Image:
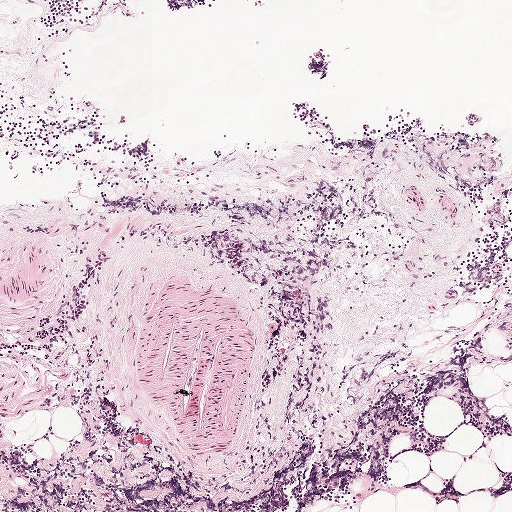
Lymph node section stained with H&E, from a whole-slide image of a breast-cancer sentinel node. Magnification about 5×, about 1 mm across the frame.
Question:
Is any metastatic breast cancer visible in this crop?
Answer:
No. No metastatic tumour is outlined in this field.